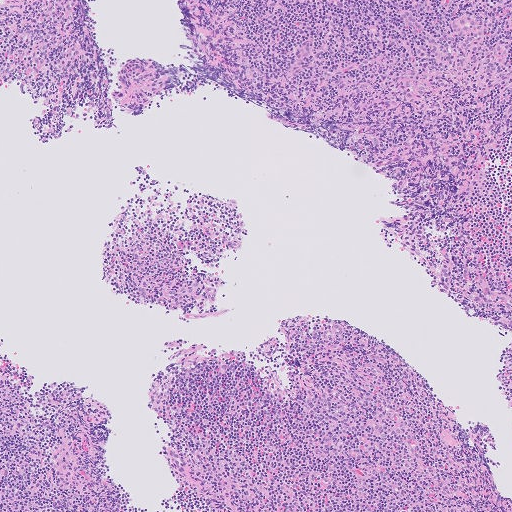
This is a crop of a whole-slide image: an H&E-stained breast-cancer sentinel lymph node section at roughly 5× magnification (the crop spans about 1.0 mm).